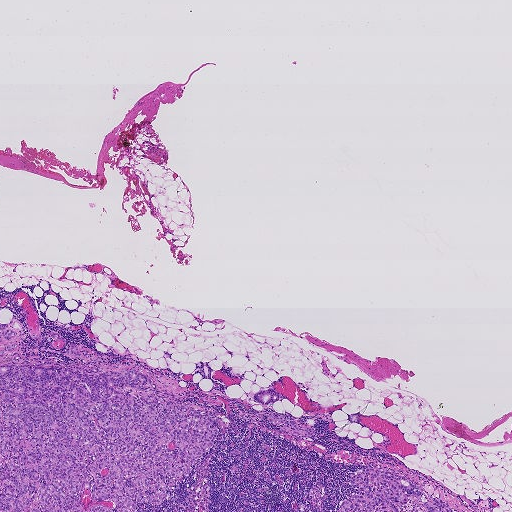
Lymph node section stained with H&E, from a whole-slide image of a breast-cancer sentinel node. Magnification about 2.5×, about 1.9 mm across the frame.
Outlines of five tumour regions, largest first (closed clockwise paths, crop pixels): region 1: (50, 360), (118, 372), (139, 368), (179, 402), (216, 412), (212, 446), (162, 504), (137, 503), (134, 511), (0, 511), (0, 365); region 2: (378, 466), (388, 468), (407, 478), (433, 497), (444, 500), (456, 511), (336, 511), (339, 507), (338, 502), (348, 499), (357, 489), (356, 485), (349, 483), (349, 478), (368, 468); region 3: (273, 412), (276, 417), (281, 416), (286, 418), (288, 421), (293, 419), (298, 421), (298, 426), (308, 425), (313, 427), (315, 432), (313, 436), (308, 437), (298, 436), (279, 429), (279, 426), (283, 424), (275, 425), (268, 421), (268, 413); region 4: (0, 323), (9, 323), (6, 329), (16, 331), (20, 335), (13, 341), (18, 343), (18, 348), (0, 354); region 5: (68, 343), (86, 348), (96, 352), (96, 354), (83, 352), (84, 355), (86, 355), (88, 358), (95, 356), (101, 358), (99, 362), (94, 362), (89, 362), (79, 358), (69, 358), (63, 353), (69, 350), (70, 347).
Tumour covers about 10% of the frame.